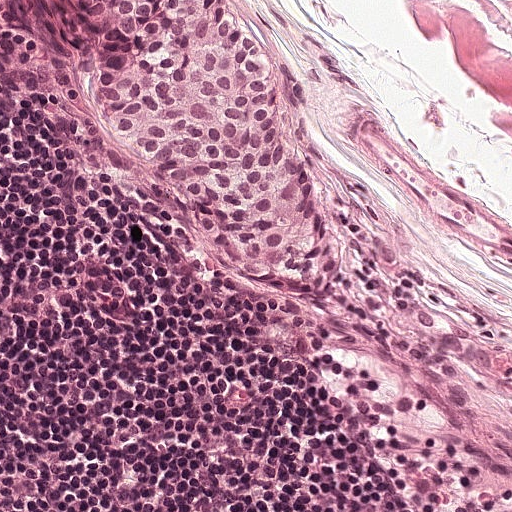
A 0.25-mm field of an H&E-stained sentinel lymph node from a breast-cancer patient (whole-slide image), shown at about 20×.
Tumour region outline (a closed clockwise path, crop pixels): (222, 0), (254, 31), (278, 74), (308, 172), (328, 197), (342, 297), (335, 317), (284, 317), (227, 286), (160, 180), (119, 152), (78, 2).
About 20% of this field is tumour.